Question: 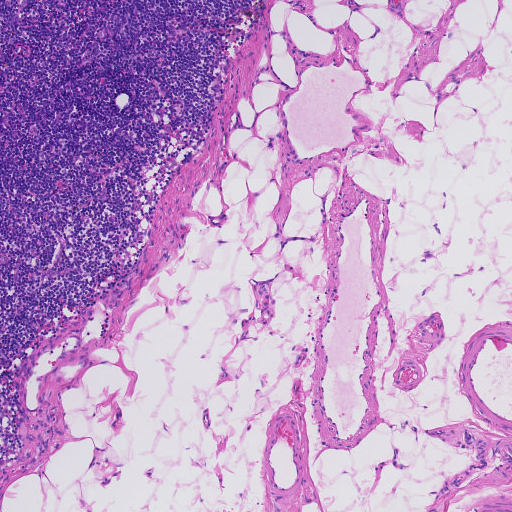
About what magnification does this crop show?

Choices:
 (A) about 5×
 (B) about 20×
 (C) about 2.5×
 (D) about 10×
 (E) about 40×

Answer: (A) about 5×
This is a crop of a whole-slide image: an H&E-stained breast-cancer sentinel lymph node section at roughly 5× magnification (the crop spans about 0.93 mm).